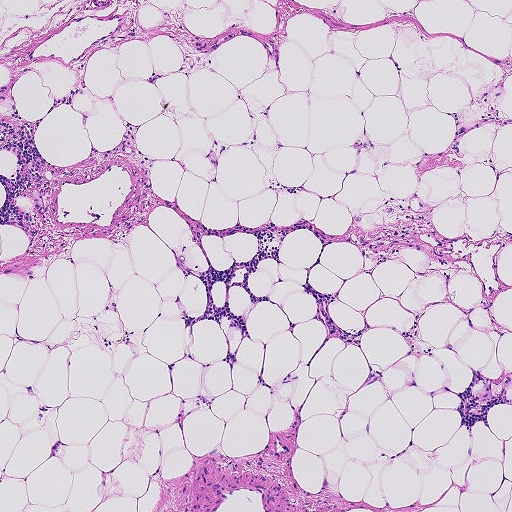
This is a crop of a whole-slide image: an H&E-stained breast-cancer sentinel lymph node section at roughly 5× magnification (the crop spans about 0.93 mm).
Question: Does this lymph node field contain metastatic tumour?
Answer: No. No metastatic tumour is outlined in this field.